Lymph node section stained with H&E, from a whole-slide image of a breast-cancer sentinel node. Magnification about 10×, about 0.5 mm across the frame.
Question: 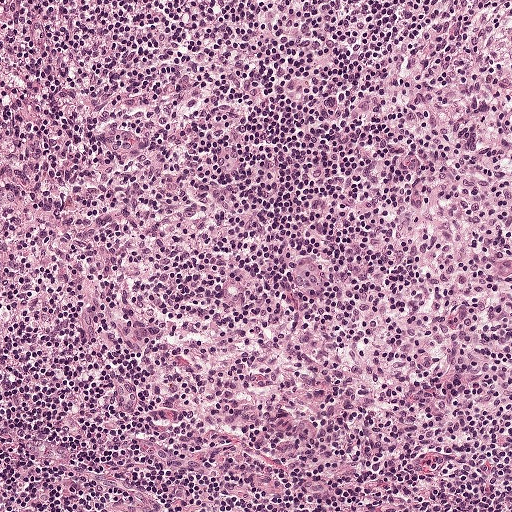
Estimate the proportion of this field that is metastatic tumour.

Choices:
 (A) about 50% or more
 (B) about 25% to 45%
 (C) none: no tumour is outlined
 (D) about 10% to 20%
 (E) about 5% or less

Answer: (D) about 10% to 20%
About 15% of the field is tumour.
Metastatic tumour outline, simplified to 7 points and listed clockwise in crop pixels (x, y): (0, 0), (164, 0), (130, 68), (122, 154), (83, 257), (52, 416), (2, 500).